Question: 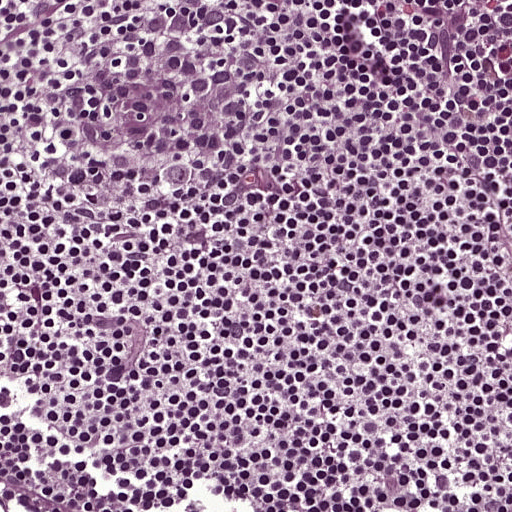
About what magnification does this crop show?

Choices:
 (A) about 40×
 (B) about 5×
 (C) about 20×
 (D) about 2.5×
 (E) about 10×

Answer: (C) about 20×
A 0.25-mm field of an H&E-stained sentinel lymph node from a breast-cancer patient (whole-slide image), shown at about 20×.